Question: 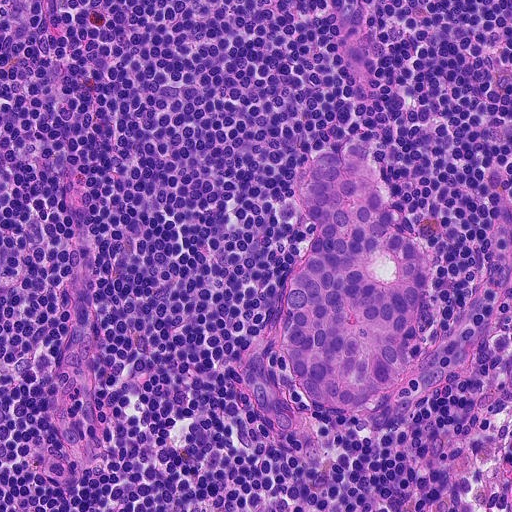
H&E-stained section of a sentinel lymph node (breast cancer), from a whole-slide image, viewed at about 20×: the field is about 0.23 mm across.
Roughly what share of this field is metastatic tumour?

Choices:
 (A) about 50% or more
 (B) about 10% to 20%
 (C) about 25% to 45%
 (D) none: no tumour is outlined
 (E) about 5% or less

Answer: (B) about 10% to 20%
About 10% of the field is tumour.
Tumour region outline (a closed clockwise path, crop pixels): (322, 155), (376, 166), (392, 219), (402, 233), (432, 250), (414, 374), (376, 406), (358, 412), (325, 408), (299, 385), (283, 354), (285, 286), (314, 225), (292, 190), (295, 173).